Image:
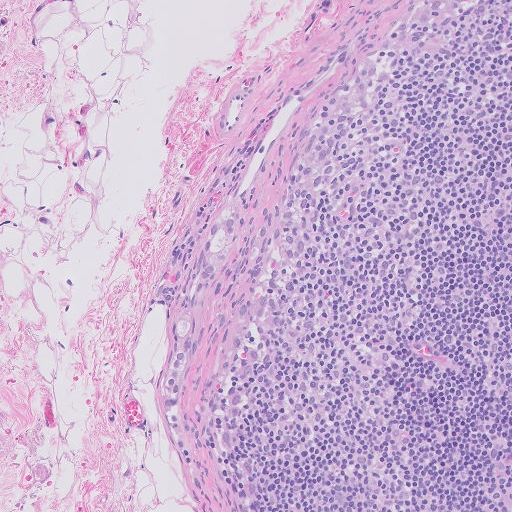
This is a crop of a whole-slide image: an H&E-stained breast-cancer sentinel lymph node section at roughly 10× magnification (the crop spans about 0.51 mm).
Question:
Where is the metastatic tumour in this field? Give each region's outline as (x, y) pixel points.
Answer:
Metastatic tumour outline, simplified to 15 points and listed clockwise in crop pixels (x, y): (233, 203), (240, 205), (239, 238), (206, 295), (197, 350), (183, 378), (180, 411), (186, 444), (176, 448), (161, 408), (163, 376), (170, 354), (175, 312), (212, 224), (223, 207).
The annotated tumour makes up under 5% of the crop.

Image:
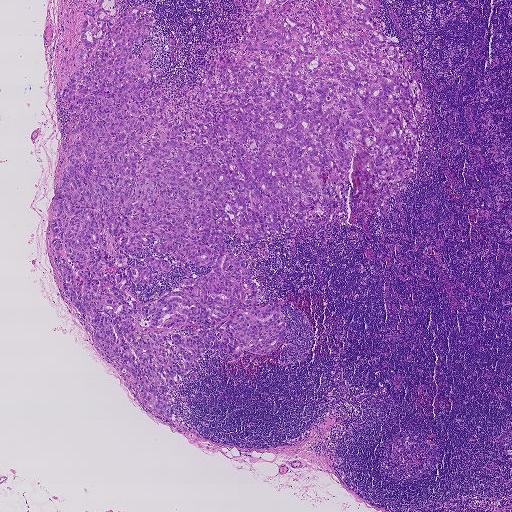
Lymph node section stained with H&E, from a whole-slide image of a breast-cancer sentinel node. Magnification about 2.5×, about 1.9 mm across the frame.
Question:
Where is the metastatic tumour in this field? Give each region's outline as (x, y) pixel points.
Answer:
Metastatic tumour outline, simplified to 24 points and listed clockwise in crop pixels (x, y): (378, 0), (375, 19), (425, 95), (410, 182), (373, 213), (351, 202), (296, 233), (240, 245), (227, 234), (255, 306), (280, 306), (284, 337), (235, 360), (205, 347), (167, 386), (171, 418), (96, 343), (51, 246), (51, 209), (80, 133), (70, 134), (78, 110), (61, 90), (89, 3).
About 40% of the image area is annotated as tumour.

Image:
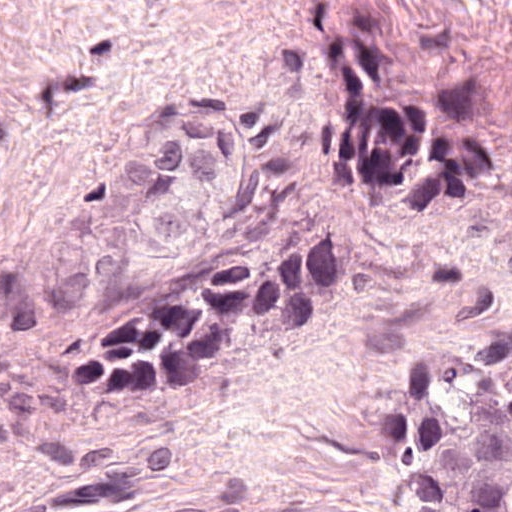
A 0.12-mm field of an H&E-stained sentinel lymph node from a breast-cancer patient (whole-slide image), shown at about 40×.
Question:
Where is the metastatic tumour in this field? Give each region's outline as (x, y) pixel points.
Answer:
Boundaries of two metastatic tumour regions, simplified and listed clockwise, largest first: region 1: (207, 119), (213, 127), (257, 144), (268, 158), (277, 176), (277, 211), (268, 230), (245, 244), (215, 248), (192, 258), (145, 259), (123, 219), (121, 195), (149, 162), (170, 152); region 2: (490, 344), (511, 345), (511, 511), (424, 511), (427, 429), (435, 360), (485, 350).
Tumour covers about 10% of the frame.

Image:
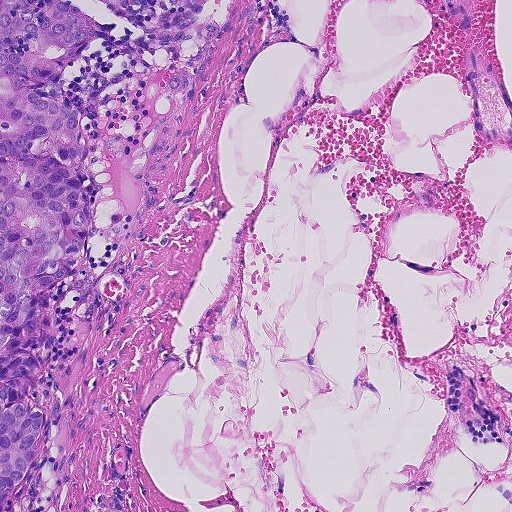
This is a crop of a whole-slide image: an H&E-stained breast-cancer sentinel lymph node section at roughly 10× magnification (the crop spans about 0.46 mm).
Question:
Where is the metastatic tumour in this field? Give each region's outline as (x, y) pixel points.
Answer:
Tumour region outline (a closed clockwise path, crop pixels): (0, 0), (137, 0), (138, 34), (83, 43), (59, 73), (62, 92), (79, 103), (88, 159), (69, 166), (83, 187), (90, 228), (75, 266), (39, 312), (41, 368), (24, 379), (20, 399), (39, 404), (45, 422), (35, 460), (0, 507).
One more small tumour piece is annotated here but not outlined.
Tumour covers about 10% of the frame.